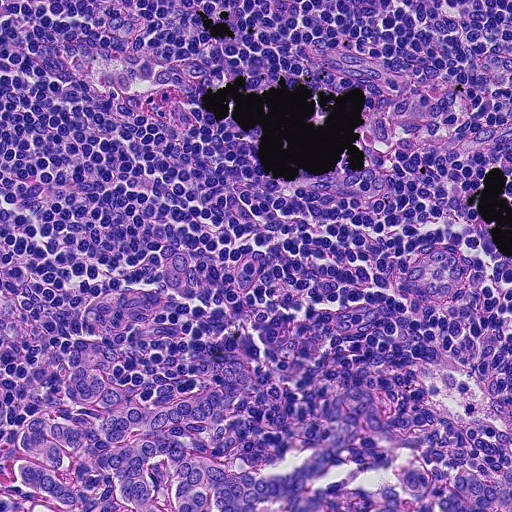
This is a crop of a whole-slide image: an H&E-stained breast-cancer sentinel lymph node section at roughly 20× magnification (the crop spans about 0.23 mm).
Metastatic tumour outline, simplified to 33 points and listed clockwise in crop pixels (x, y): (131, 288), (182, 305), (131, 326), (112, 345), (119, 372), (136, 391), (188, 395), (244, 342), (257, 364), (246, 445), (264, 464), (290, 466), (312, 451), (329, 432), (326, 406), (344, 384), (370, 376), (390, 424), (384, 450), (306, 484), (387, 491), (398, 487), (408, 462), (486, 471), (510, 465), (511, 511), (0, 511), (0, 466), (24, 423), (66, 398), (56, 376), (75, 331), (107, 292).
The annotated tumour makes up about 20% of the crop.